Image:
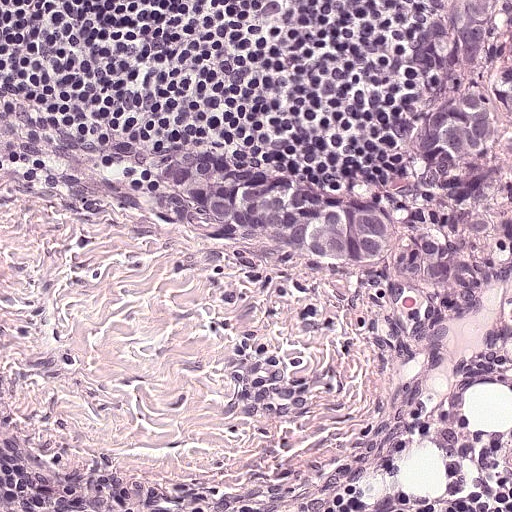
Lymph node section stained with H&E, from a whole-slide image of a breast-cancer sentinel node. Magnification about 20×, about 0.25 mm across the frame.
Question:
Is there metastatic carcinoma in this field?
Answer:
Yes.
Metastatic tumour outline, simplified to 18 points and listed clockwise in crop pixels (x, y): (437, 0), (511, 0), (511, 391), (444, 357), (448, 320), (460, 314), (435, 296), (282, 273), (180, 218), (160, 194), (160, 166), (196, 141), (242, 144), (358, 218), (369, 216), (410, 178), (412, 62), (424, 16).
The annotated tumour makes up about 20% of the crop.

Image:
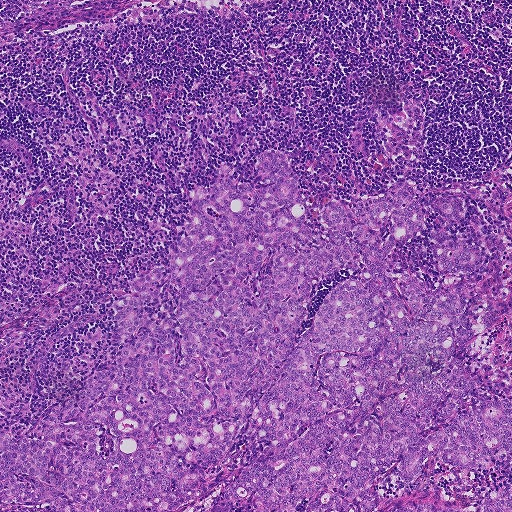
H&E-stained section of a sentinel lymph node (breast cancer), from a whole-slide image, viewed at about 5×: the field is about 0.93 mm across.
Question:
Is there metastatic carcinoma in this field?
Answer:
Yes.
Metastatic tumour outline, simplified to 24 points and listed clockwise in crop pixels (x, y): (286, 152), (323, 236), (333, 194), (460, 196), (461, 220), (431, 210), (386, 258), (433, 288), (431, 229), (481, 238), (466, 410), (511, 400), (511, 463), (469, 471), (511, 486), (511, 511), (0, 504), (0, 432), (109, 364), (116, 303), (167, 265), (189, 188), (230, 161), (242, 183).
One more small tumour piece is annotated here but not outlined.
About 45% of the image area is annotated as tumour.

Image:
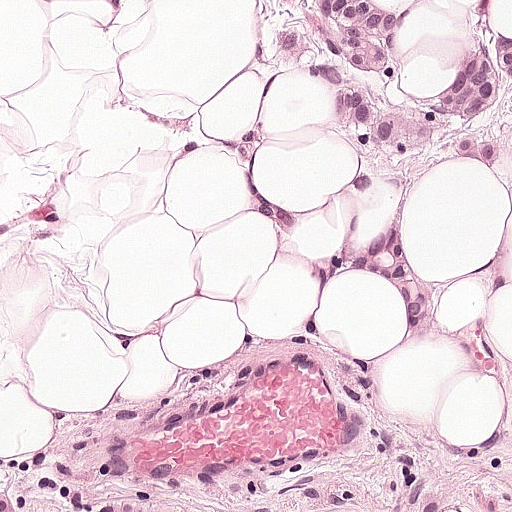
A 0.25-mm field of an H&E-stained sentinel lymph node from a breast-cancer patient (whole-slide image), shown at about 20×.
Question:
Is there metastatic carcinoma in this field?
Answer:
Yes.
Outlines of two tumour regions, largest first (closed clockwise paths, crop pixels): region 1: (386, 203), (425, 301), (422, 358), (391, 376), (491, 432), (511, 432), (511, 511), (0, 511), (0, 488), (184, 362), (298, 335), (320, 310), (307, 253); region 2: (382, 0), (396, 24), (388, 79), (414, 86), (442, 74), (475, 0), (495, 0), (511, 21), (511, 85), (474, 104), (436, 150), (384, 150), (368, 144), (350, 135), (334, 114), (298, 2).
The annotated tumour makes up about 35% of the crop.

Image:
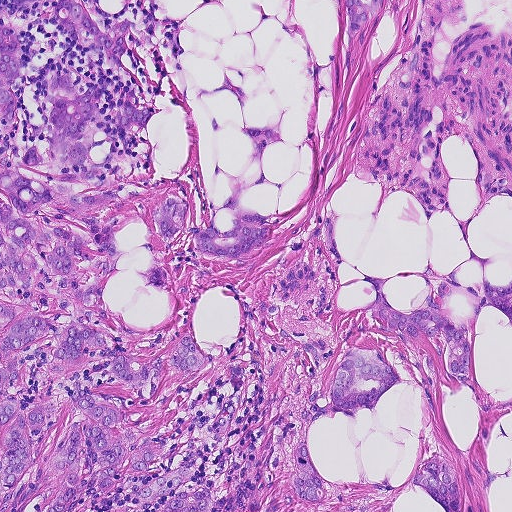
H&E-stained section of a sentinel lymph node (breast cancer), from a whole-slide image, viewed at about 10×: the field is about 0.46 mm across.
Question:
Is there metastatic carcinoma in this field?
Answer:
Yes.
Boundaries of three metastatic tumour regions, simplified and listed clockwise, largest first: region 1: (100, 0), (132, 20), (104, 113), (131, 86), (161, 110), (106, 120), (120, 172), (187, 193), (187, 226), (228, 229), (238, 189), (274, 229), (207, 257), (155, 230), (156, 189), (119, 230), (108, 328), (140, 359), (187, 332), (204, 367), (149, 402), (98, 360), (91, 390), (160, 442), (150, 470), (192, 465), (204, 511), (127, 505), (159, 473), (7, 510), (0, 21), (24, 47), (24, 148), (49, 72), (95, 72), (52, 9); region 2: (457, 268), (457, 281), (476, 285), (485, 272), (491, 284), (511, 277), (511, 409), (489, 428), (486, 454), (496, 475), (508, 472), (487, 506), (445, 511), (413, 485), (390, 511), (315, 506), (287, 482), (305, 435), (317, 472), (341, 484), (392, 486), (419, 460), (416, 381), (391, 381), (372, 413), (334, 412), (330, 401), (343, 351), (356, 346), (402, 371), (413, 366), (372, 318), (376, 289), (366, 277), (392, 279), (384, 288), (396, 310), (430, 294), (422, 270); region 3: (344, 0), (382, 0), (380, 7), (363, 23), (350, 42), (348, 17), (344, 6).
The annotated tumour makes up about 35% of the crop.